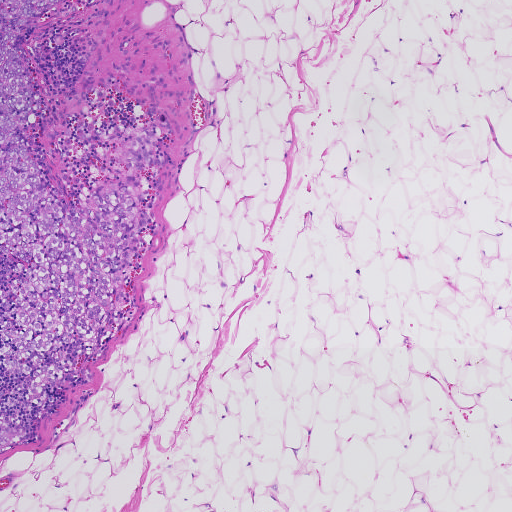
A 0.93-mm field of an H&E-stained sentinel lymph node from a breast-cancer patient (whole-slide image), shown at about 5×.
Boundaries of two metastatic tumour regions, simplified and listed clockwise, largest first: region 1: (0, 0), (61, 0), (15, 44), (44, 104), (35, 150), (56, 195), (82, 204), (98, 147), (122, 126), (154, 121), (161, 134), (143, 177), (150, 221), (128, 276), (121, 328), (85, 375), (48, 386), (31, 407), (24, 406), (25, 376), (0, 366), (0, 288), (21, 264), (1, 252); region 2: (0, 424), (11, 429), (10, 438), (0, 445).
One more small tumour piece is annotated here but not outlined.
About 15% of this field is tumour.